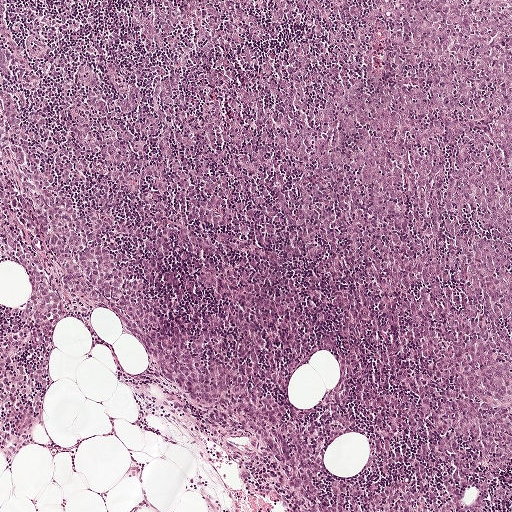
Lymph node section stained with H&E, from a whole-slide image of a breast-cancer sentinel node. Magnification about 5×, about 1 mm across the frame.
Metastatic tumour is annotated in this field.
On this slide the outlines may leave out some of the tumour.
Metastatic tumour outline, simplified to 18 points and listed clockwise in crop pixels (x, y): (0, 0), (511, 0), (511, 511), (287, 511), (254, 486), (254, 442), (201, 423), (113, 311), (77, 302), (60, 312), (52, 339), (38, 432), (19, 434), (32, 352), (19, 314), (34, 285), (20, 266), (1, 262).
The annotated tumour makes up about 85% of the crop.